Image:
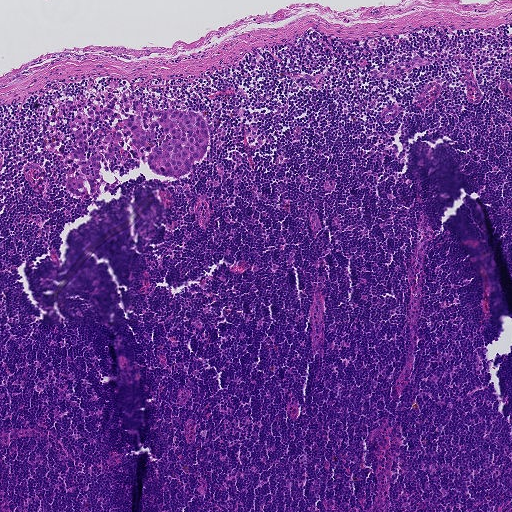
Lymph node section stained with H&E, from a whole-slide image of a breast-cancer sentinel node. Magnification about 5×, about 0.93 mm across the frame.
Question:
Describe where the metastatic carcinoma lies in this crop.
Answer:
The outlined metastatic tumour's edge, as a closed clockwise path of 23 points: (138, 102), (146, 112), (203, 115), (206, 150), (190, 172), (179, 179), (148, 168), (143, 160), (100, 161), (105, 181), (117, 182), (112, 194), (88, 198), (70, 193), (65, 182), (76, 142), (73, 130), (83, 134), (87, 159), (113, 126), (104, 112), (134, 112), (132, 103).
About 5% of the image area is annotated as tumour.